H&E-stained section of a sentinel lymph node (breast cancer), from a whole-slide image, viewed at about 5×: the field is about 0.93 mm across.
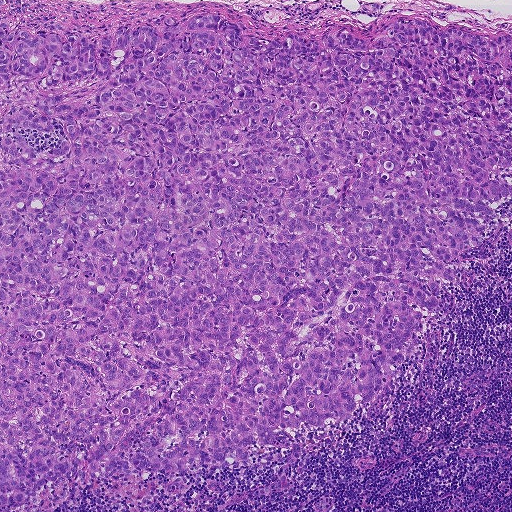
Tumour region outline (a closed clockwise path, crop pixels): (206, 13), (277, 38), (372, 36), (418, 18), (503, 31), (511, 192), (454, 278), (436, 279), (438, 307), (380, 392), (348, 420), (275, 430), (247, 460), (228, 453), (149, 480), (100, 472), (0, 508), (0, 22), (98, 42), (127, 24).
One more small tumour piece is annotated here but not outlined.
The annotated tumour makes up about 75% of the crop.